Question: 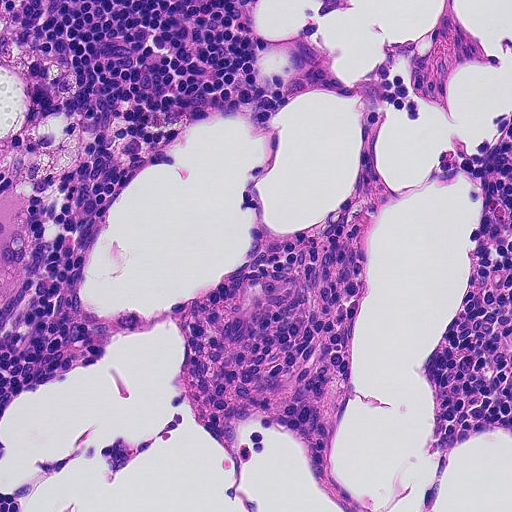
A 0.23-mm field of an H&E-stained sentinel lymph node from a breast-cancer patient (whole-slide image), shown at about 20×.
What fraction of the image area is metastatic tumour?

Choices:
 (A) about 10% to 20%
 (B) about 50% or more
 (C) about 5% or less
 (D) none: no tumour is outlined
 (E) about 25% to 45%

Answer: (D) none: no tumour is outlined
No metastatic tumour is outlined in this field.